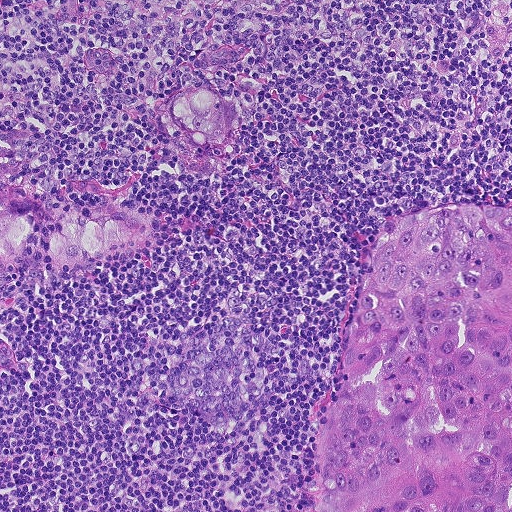
A 0.46-mm field of an H&E-stained sentinel lymph node from a breast-cancer patient (whole-slide image), shown at about 10×.
Question: Show where the tumour is in this image.
Answer: Outlines of four tumour regions, largest first (closed clockwise paths, crop pixels): region 1: (511, 204), (511, 511), (316, 511), (323, 416), (342, 378), (344, 343), (385, 226), (434, 205); region 2: (70, 203), (84, 204), (95, 212), (108, 207), (136, 212), (147, 221), (146, 234), (136, 244), (94, 256), (70, 271), (59, 265), (52, 253), (49, 240); region 3: (200, 86), (216, 90), (230, 102), (235, 119), (232, 136), (218, 146), (201, 147), (184, 141), (172, 128), (164, 112), (170, 95); region 4: (0, 184), (21, 188), (35, 195), (38, 208), (38, 224), (34, 237), (15, 255), (0, 258).
About 25% of the image area is annotated as tumour.